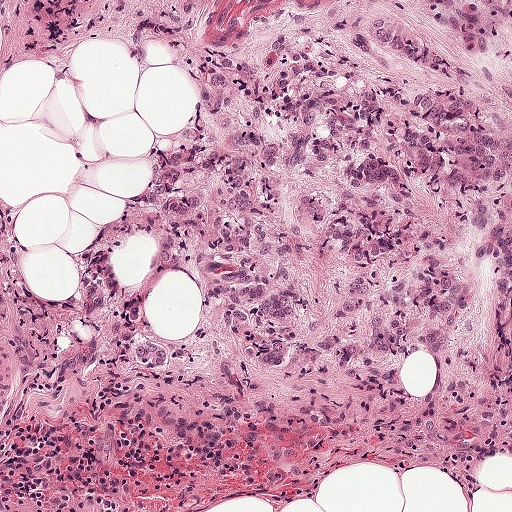
H&E-stained section of a sentinel lymph node (breast cancer), from a whole-slide image, viewed at about 10×: the field is about 0.5 mm across.
One metastatic tumour region; its boundary, reduced to 16 corners and listed clockwise: (511, 0), (511, 384), (438, 404), (390, 445), (305, 432), (215, 441), (152, 434), (108, 367), (108, 322), (142, 272), (229, 210), (228, 145), (178, 94), (69, 63), (62, 44), (72, 4).
The annotated tumour makes up about 60% of the crop.